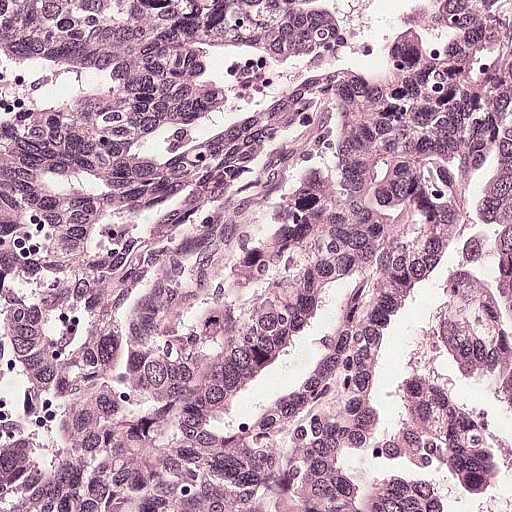
Lymph node section stained with H&E, from a whole-slide image of a breast-cancer sentinel node. Magnification about 20×, about 0.25 mm across the frame.
This field holds annotated metastatic tumour.
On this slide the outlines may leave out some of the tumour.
The outlined metastatic tumour's edge, as a closed clockwise path of 12 points: (0, 0), (386, 0), (362, 27), (318, 27), (310, 61), (271, 90), (176, 129), (126, 129), (98, 120), (76, 104), (55, 61), (0, 34).
The annotated tumour makes up about 10% of the crop.